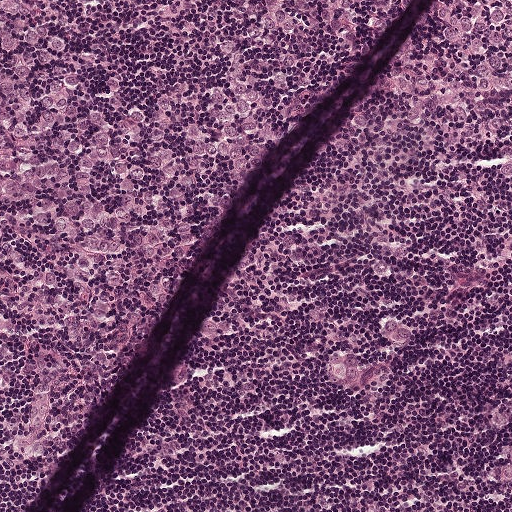
A 0.5-mm field of an H&E-stained sentinel lymph node from a breast-cancer patient (whole-slide image), shown at about 10×.
This field holds annotated metastatic tumour.
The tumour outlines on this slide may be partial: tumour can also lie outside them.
Metastatic tumour outline, simplified to 15 points and listed clockwise in crop pixels (x, y): (0, 0), (412, 0), (352, 56), (384, 86), (388, 63), (438, 0), (511, 0), (511, 181), (406, 128), (392, 92), (334, 58), (120, 305), (45, 333), (18, 323), (2, 296).
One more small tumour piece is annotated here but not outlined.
About 35% of the image area is annotated as tumour.